Image:
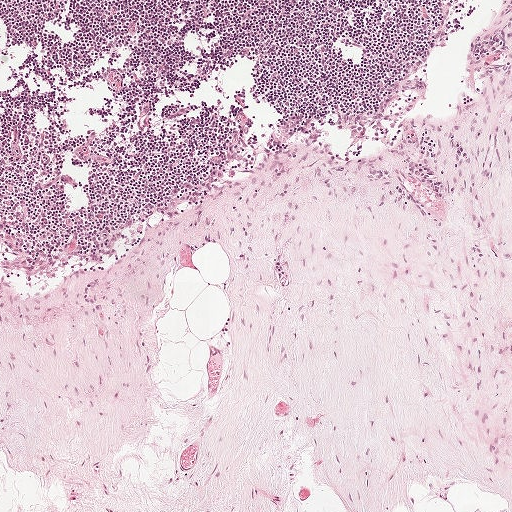
Lymph node section stained with H&E, from a whole-slide image of a breast-cancer sentinel node. Magnification about 5×, about 1 mm across the frame.
Question:
Does this lymph node field contain metastatic tumour?
Answer:
No, this field holds no outlined metastasis.